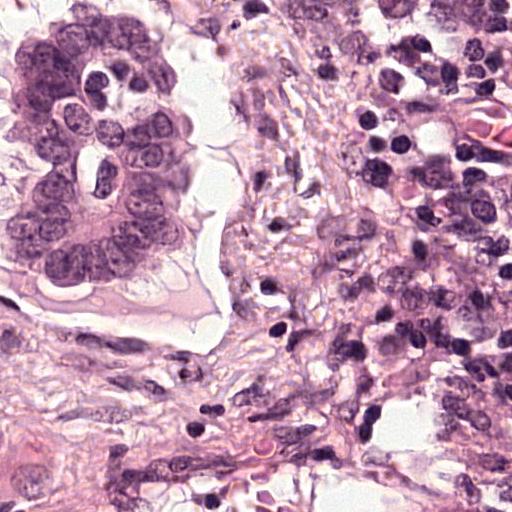
This is a crop of a whole-slide image: an H&E-stained breast-cancer sentinel lymph node section at roughly 40× magnification (the crop spans about 0.12 mm).
Tumour region outline (a closed clockwise path, crop pixels): (168, 2), (208, 52), (215, 147), (184, 266), (150, 300), (76, 309), (0, 281), (0, 26), (24, 5).
About 25% of the image area is annotated as tumour.